H&E-stained section of a sentinel lymph node (breast cancer), from a whole-slide image, viewed at about 2.5×: the field is about 2.0 mm across.
Question: 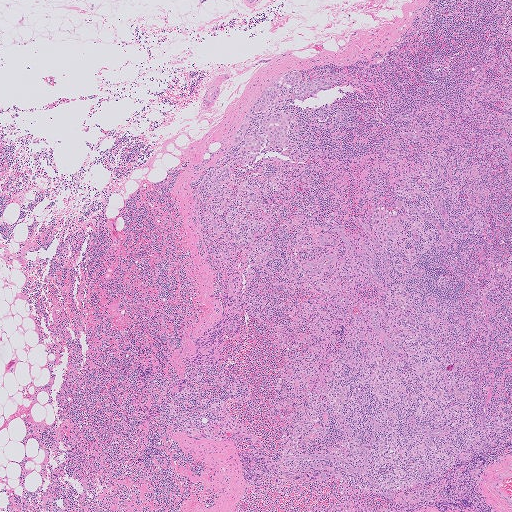
About how much of this crop is taken up by metastatic carcinoma?

Choices:
 (A) about 5% or less
 (B) about 50% or more
 (C) about 10% to 20%
 (D) none: no tumour is outlined
 (E) about 25% to 45%

Answer: (A) about 5% or less
Under 5% of the field is tumour.
Outlines of two tumour regions, largest first (closed clockwise paths, crop pixels): region 1: (282, 110), (294, 114), (296, 122), (292, 132), (293, 136), (290, 142), (281, 149), (238, 157), (236, 154), (239, 147), (228, 143), (229, 137), (236, 127), (247, 121), (250, 124), (249, 132), (252, 131), (264, 117); region 2: (290, 70), (298, 70), (302, 74), (304, 81), (316, 74), (319, 77), (334, 78), (335, 86), (333, 89), (301, 101), (293, 100), (291, 97), (293, 86), (282, 97), (263, 111), (252, 111), (252, 104), (261, 91), (272, 80).